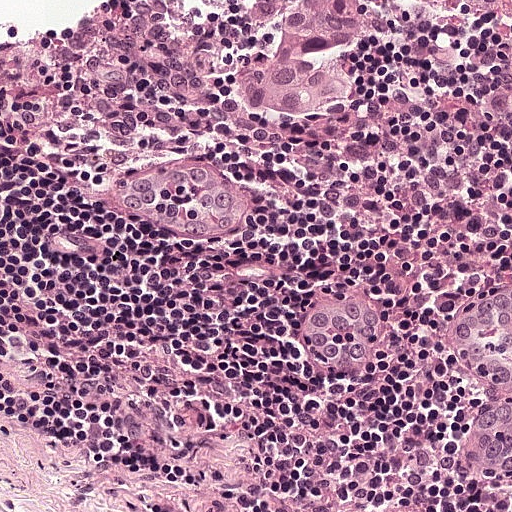
This is a crop of a whole-slide image: an H&E-stained breast-cancer sentinel lymph node section at roughly 20× magnification (the crop spans about 0.25 mm).
Two metastatic tumour regions, each outlined as a closed clockwise path in crop pixels (x, y), largest first: region 1: (289, 0), (366, 0), (364, 29), (341, 46), (342, 58), (364, 66), (364, 82), (341, 110), (320, 125), (258, 125), (242, 117), (229, 102), (234, 68), (256, 46), (275, 40), (278, 16); region 2: (511, 0), (511, 20), (499, 23), (456, 22), (436, 17), (436, 14), (410, 2).
About 5% of the image area is annotated as tumour.